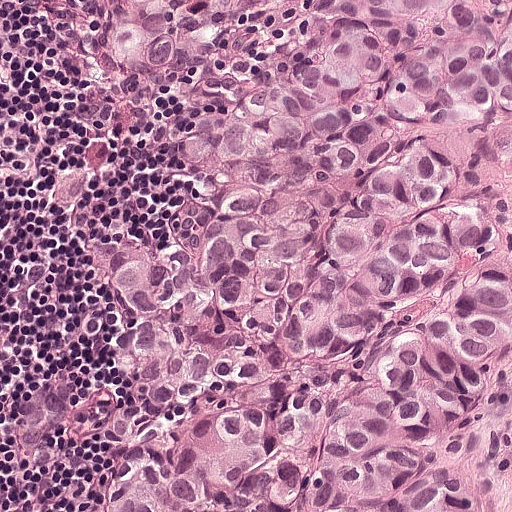
H&E-stained section of a sentinel lymph node (breast cancer), from a whole-slide image, viewed at about 20×: the field is about 0.25 mm across.
Outlines of two tumour regions, largest first (closed clockwise paths, crop pixels): region 1: (315, 0), (511, 0), (511, 472), (496, 508), (94, 507), (128, 384), (130, 326), (114, 274), (160, 229), (188, 134), (290, 70), (316, 24); region 2: (107, 0), (271, 0), (252, 21), (169, 70), (144, 70), (119, 62).
About 70% of this field is tumour.